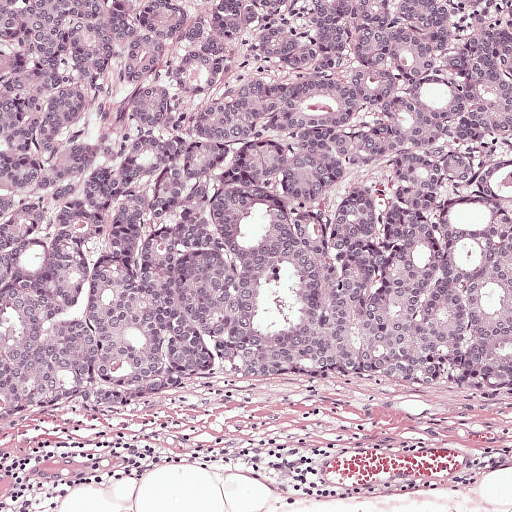
This is a crop of a whole-slide image: an H&E-stained breast-cancer sentinel lymph node section at roughly 10× magnification (the crop spans about 0.5 mm).
The outlined metastatic tumour's edge, as a closed clockwise path of 6 points: (0, 0), (511, 0), (511, 398), (262, 380), (48, 410), (0, 429).
Tumour covers about 75% of the frame.